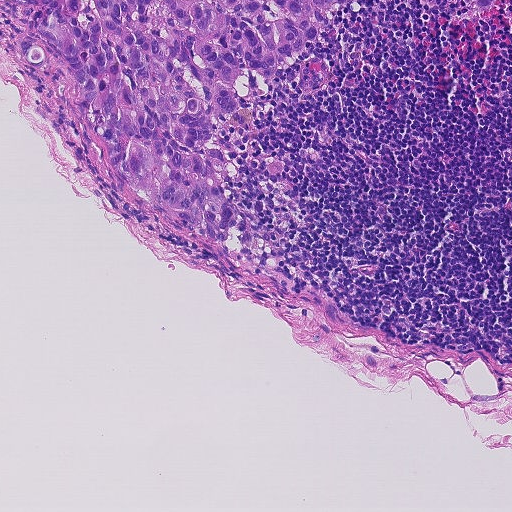
Lymph node section stained with H&E, from a whole-slide image of a breast-cancer sentinel node. Magnification about 10×, about 0.46 mm across the frame.
Boundaries of two metastatic tumour regions, simplified and listed clockwise, largest first: region 1: (22, 0), (348, 0), (331, 12), (308, 51), (268, 72), (270, 92), (224, 122), (211, 118), (209, 143), (242, 173), (231, 194), (242, 214), (225, 244), (158, 222), (90, 135), (66, 72), (16, 64), (19, 40), (36, 26), (35, 4); region 2: (474, 0), (497, 0), (481, 10), (474, 4).
The annotated tumour makes up about 15% of the crop.